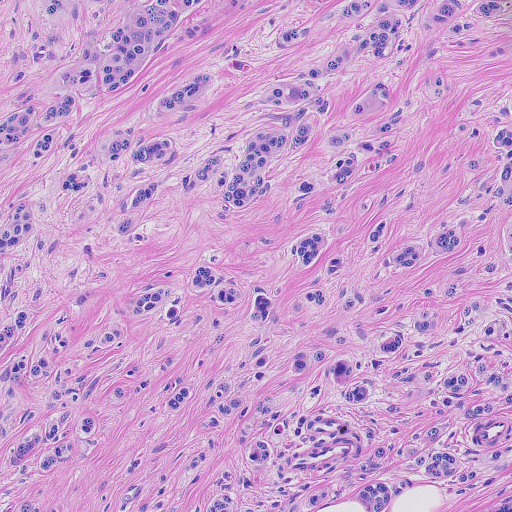
This is a crop of a whole-slide image: an H&E-stained breast-cancer sentinel lymph node section at roughly 10× magnification (the crop spans about 0.46 mm).
Metastatic tumour covers the whole field.
Over 95% of this field is tumour.